Image:
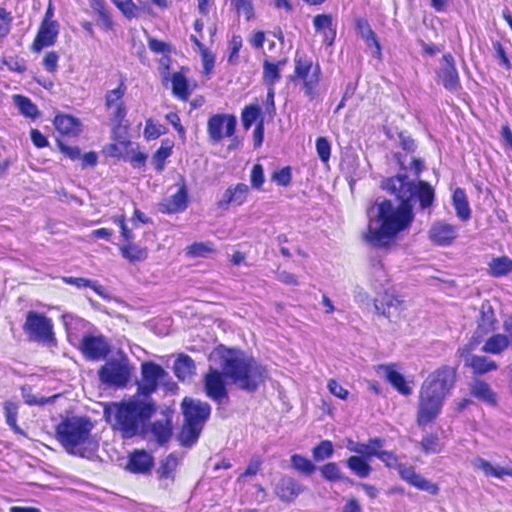
Lymph node section stained with H&E, from a whole-slide image of a breast-cancer sentinel node. Magnification about 40×, about 0.12 mm across the frame.
Question:
Show where the tumour is in this image.
Answer:
Boundaries of two metastatic tumour regions, simplified and listed clockwise, largest first: region 1: (31, 272), (152, 319), (280, 335), (310, 392), (166, 511), (145, 511), (40, 463), (0, 432), (0, 294); region 2: (392, 0), (511, 0), (511, 56), (485, 46), (418, 32).
About 20% of this field is tumour.